H&E-stained section of a sentinel lymph node (breast cancer), from a whole-slide image, viewed at about 5×: the field is about 1 mm across.
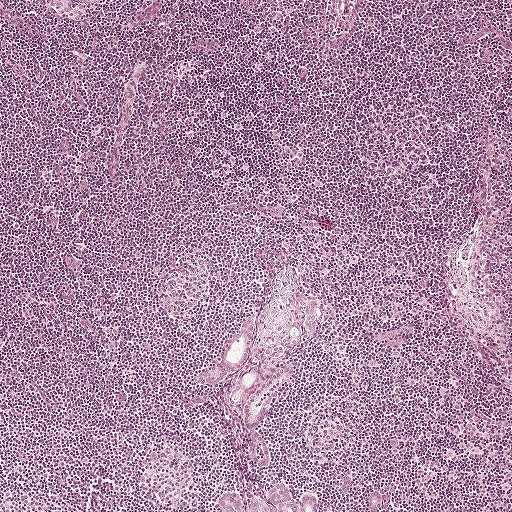
Eight metastatic tumour regions, each outlined as a closed clockwise path in crop pixels (x, y), largest first: region 1: (274, 306), (277, 313), (301, 329), (300, 342), (297, 345), (291, 346), (291, 350), (286, 355), (273, 359), (252, 390), (236, 403), (231, 403), (227, 396), (251, 364), (256, 352), (266, 343), (267, 335), (273, 326), (268, 318), (268, 313); region 2: (282, 483), (289, 486), (299, 496), (306, 497), (307, 492), (315, 497), (316, 511), (218, 511), (216, 504), (218, 497), (222, 492), (261, 493), (274, 484); region 3: (246, 313), (254, 317), (255, 328), (250, 341), (248, 352), (241, 374), (234, 380), (212, 389), (196, 381), (196, 377), (219, 361), (224, 348), (230, 343); region 4: (289, 364), (294, 365), (295, 368), (294, 374), (288, 378), (268, 407), (259, 428), (254, 431), (250, 431), (241, 420), (243, 405), (250, 392), (273, 372); region 5: (300, 295), (313, 296), (321, 304), (318, 334), (314, 337), (303, 332), (302, 320), (297, 319), (298, 304), (296, 301); region 6: (257, 430), (270, 447), (270, 462), (268, 467), (262, 468), (253, 464), (248, 452), (248, 441), (252, 432); region 7: (374, 490), (378, 490), (381, 496), (381, 503), (374, 511), (370, 510), (369, 509), (369, 505), (368, 501), (369, 495); region 8: (346, 475), (351, 478), (351, 485), (348, 493), (344, 492), (343, 492), (343, 489), (341, 488), (341, 485), (343, 482), (343, 476).
Region 6 encloses a non-tumour hole of about 20% of its area.
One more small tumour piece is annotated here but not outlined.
Tumour covers about 5% of the frame.